Question: 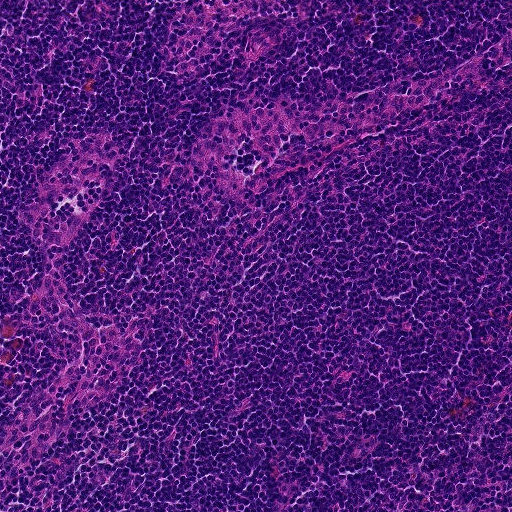
At roughly what magnification is this field shown?

Choices:
 (A) about 20×
 (B) about 2.5×
 (C) about 5×
 (D) about 10×
 (E) about 40×

Answer: (D) about 10×
A 0.46-mm field of an H&E-stained sentinel lymph node from a breast-cancer patient (whole-slide image), shown at about 10×.